H&E-stained section of a sentinel lymph node (breast cancer), from a whole-slide image, viewed at about 10×: the field is about 0.46 mm across.
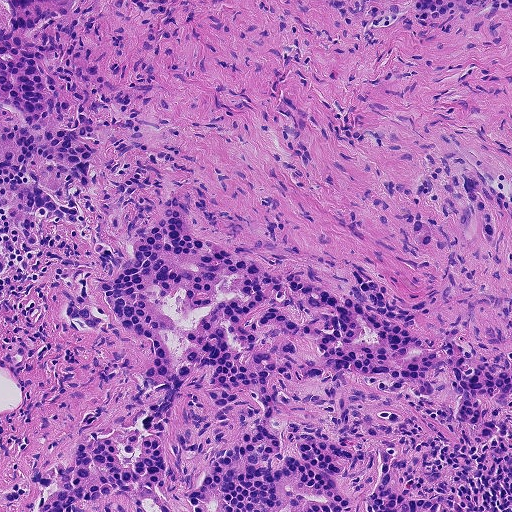
Boundaries of four metastatic tumour regions, simplified and listed clockwise, largest first: region 1: (0, 0), (82, 0), (35, 27), (82, 18), (54, 63), (94, 97), (130, 239), (167, 204), (334, 288), (367, 264), (511, 356), (511, 405), (473, 424), (372, 385), (444, 511), (0, 509), (146, 354), (56, 319), (74, 226), (10, 228); region 2: (474, 168), (507, 171), (511, 174), (511, 215), (487, 202), (496, 228), (492, 244), (488, 244), (479, 229), (476, 212), (473, 239), (456, 237), (455, 220), (461, 204), (457, 172); region 3: (408, 0), (473, 0), (468, 6), (448, 12), (427, 13); region 4: (0, 251), (11, 255), (12, 272), (6, 287), (0, 293).
About 45% of this field is tumour.